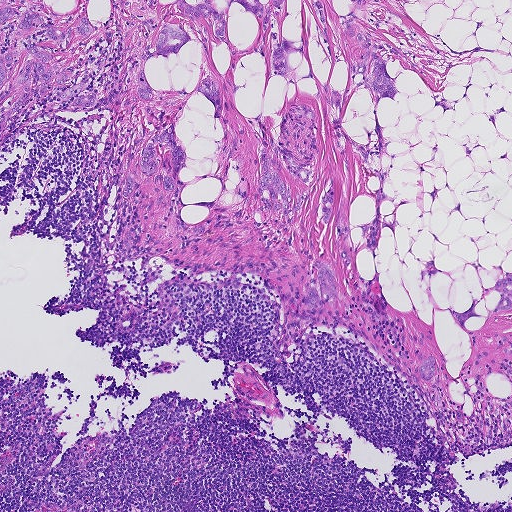
A 0.93-mm field of an H&E-stained sentinel lymph node from a breast-cancer patient (whole-slide image), shown at about 5×.
Boundaries of six metastatic tumour regions, simplified and listed clockwise, largest first: region 1: (0, 0), (43, 0), (44, 13), (60, 28), (84, 15), (92, 32), (71, 36), (65, 50), (45, 31), (34, 38), (70, 70), (65, 84), (86, 82), (82, 90), (95, 96), (92, 106), (76, 109), (78, 95), (54, 101), (70, 85), (30, 99), (5, 120), (12, 94), (0, 101); region 2: (350, 0), (367, 1), (357, 19), (381, 60), (388, 61), (387, 74), (396, 76), (397, 91), (393, 102), (387, 98), (374, 108), (367, 89), (356, 88), (360, 76), (351, 68), (361, 50), (360, 43), (356, 37), (349, 39), (338, 21), (339, 15), (346, 15), (352, 4); region 3: (506, 272), (511, 273), (511, 310), (510, 311), (506, 310), (489, 316), (492, 310), (498, 304), (501, 296), (498, 293), (494, 291), (487, 295), (477, 304), (475, 308), (475, 312), (478, 315), (486, 318), (484, 319), (475, 316), (467, 319), (465, 323), (465, 327), (467, 330), (459, 327), (447, 308), (452, 309), (460, 313), (468, 310), (470, 306), (472, 298), (479, 300), (482, 297), (482, 289), (493, 286), (497, 280), (506, 278); region 4: (308, 0), (320, 0), (323, 5), (330, 44), (331, 62), (330, 55), (324, 43); region 5: (429, 353), (433, 357), (435, 367), (435, 373), (428, 381), (423, 380), (420, 374), (418, 363), (418, 356); region 6: (511, 394), (511, 409), (508, 407), (505, 399).
One more annotated tumour region covers about 5% of the frame and lies mostly in its top half.
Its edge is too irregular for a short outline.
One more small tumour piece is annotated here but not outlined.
Tumour covers about 10% of the frame.